Question: 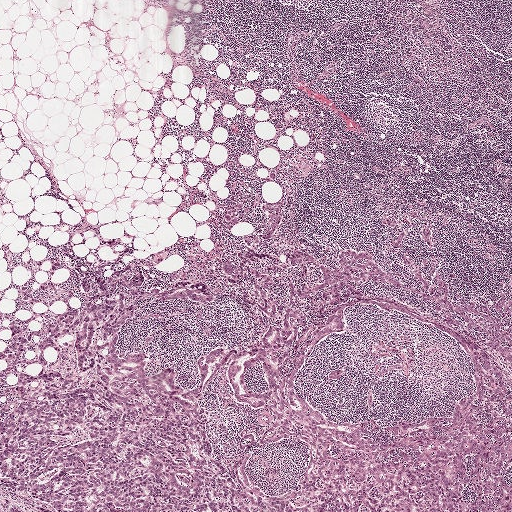
Which magnification is this H&E lymph node field most likely shown at?

Choices:
 (A) about 20×
 (B) about 40×
 (C) about 10×
 (D) about 2.5×
 (E) about 5×

Answer: (D) about 2.5×
Lymph node section stained with H&E, from a whole-slide image of a breast-cancer sentinel node. Magnification about 2.5×, about 2.0 mm across the frame.
Metastatic tumour is annotated in this field.
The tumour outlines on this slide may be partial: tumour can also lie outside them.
Boundaries of two metastatic tumour regions, simplified and listed clockwise, largest first: region 1: (122, 292), (134, 314), (117, 351), (144, 351), (149, 374), (174, 367), (184, 389), (194, 385), (205, 350), (224, 348), (202, 398), (216, 458), (200, 482), (200, 511), (65, 511), (0, 483), (0, 416), (16, 409), (18, 369), (74, 373), (68, 335), (35, 348), (43, 330); region 2: (462, 342), (486, 349), (511, 388), (511, 468), (504, 475), (511, 483), (511, 511), (279, 510), (330, 426), (400, 424), (446, 410), (471, 393), (475, 371).
The annotated tumour makes up about 20% of the crop.
Question: 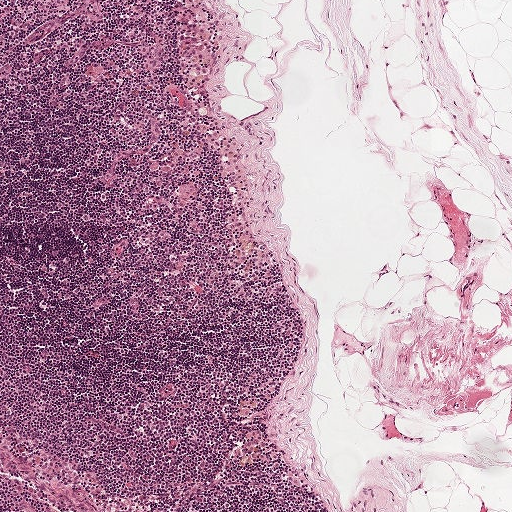
Which magnification is this H&E lymph node field most likely shown at?

Choices:
 (A) about 10×
 (B) about 40×
 (C) about 2.5×
 (D) about 20×
 (E) about 5×

Answer: (E) about 5×
H&E-stained section of a sentinel lymph node (breast cancer), from a whole-slide image, viewed at about 5×: the field is about 1 mm across.
Tumour region outline (a closed clockwise path, crop pixels): (180, 31), (194, 31), (203, 35), (213, 53), (213, 65), (206, 76), (187, 73), (179, 64), (183, 54), (180, 42).
Tumour covers under 5% of the frame.
Question: 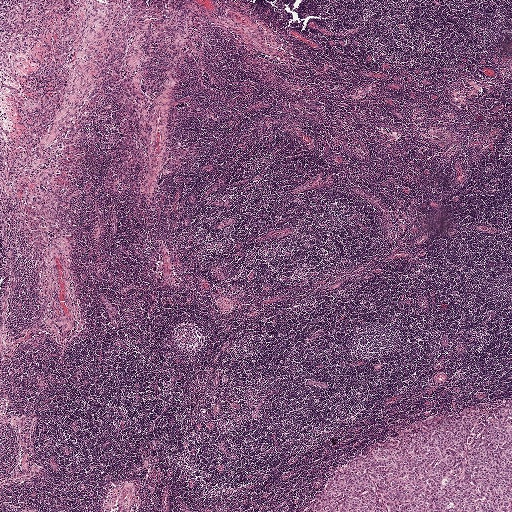
Which magnification is this H&E lymph node field most likely shown at?

Choices:
 (A) about 10×
 (B) about 20×
 (C) about 2.5×
 (D) about 40×
 (E) about 5×

Answer: (C) about 2.5×
Lymph node section stained with H&E, from a whole-slide image of a breast-cancer sentinel node. Magnification about 2.5×, about 2.0 mm across the frame.
Tumour region outline (a closed clockwise path, crop pixels): (509, 395), (511, 511), (300, 511), (308, 494), (330, 473), (404, 425).
The annotated tumour makes up about 5% of the crop.
Question: 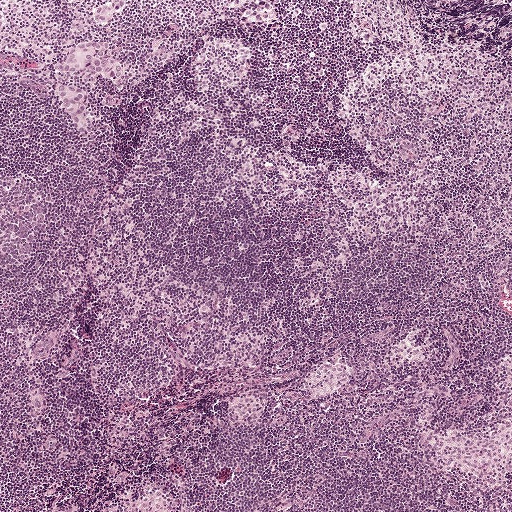
Which magnification is this H&E lymph node field most likely shown at?

Choices:
 (A) about 2.5×
 (B) about 20×
 (C) about 40×
 (D) about 10×
 (E) about 5×

Answer: (E) about 5×
A 1-mm field of an H&E-stained sentinel lymph node from a breast-cancer patient (whole-slide image), shown at about 5×.
Four metastatic tumour regions, each outlined as a closed clockwise path in crop pixels (x, y), largest first: region 1: (98, 41), (108, 42), (109, 57), (118, 60), (122, 66), (120, 77), (114, 80), (108, 80), (86, 70), (76, 74), (66, 73), (64, 63), (67, 55), (82, 43); region 2: (54, 82), (78, 88), (86, 92), (86, 126), (84, 133), (76, 130), (57, 93), (49, 88); region 3: (106, 0), (126, 1), (123, 10), (110, 18), (99, 23), (91, 17), (96, 7); region 4: (264, 1), (268, 1), (272, 6), (272, 18), (264, 21), (253, 21), (245, 18), (243, 12), (246, 8), (258, 8).
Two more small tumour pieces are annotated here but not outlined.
Under 5% of the image area is annotated as tumour.